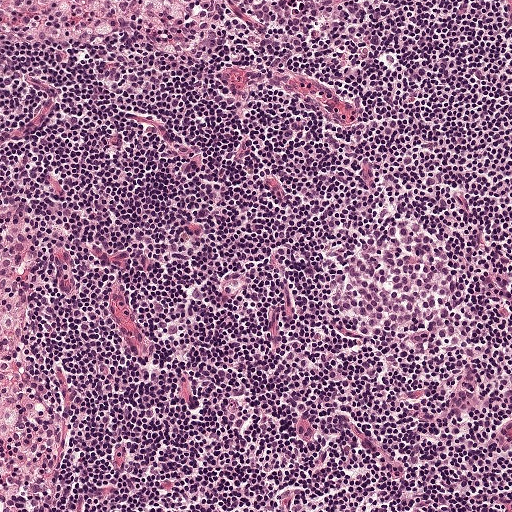
This is a crop of a whole-slide image: an H&E-stained breast-cancer sentinel lymph node section at roughly 10× magnification (the crop spans about 0.5 mm).